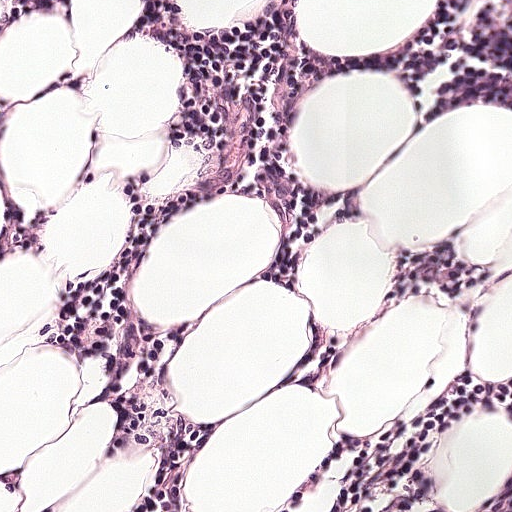
Lymph node section stained with H&E, from a whole-slide image of a breast-cancer sentinel node. Magnification about 20×, about 0.25 mm across the frame.